Question: 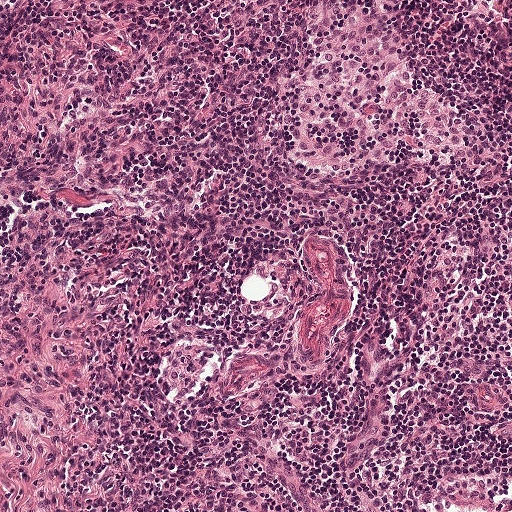
About what magnification does this crop show?

Choices:
 (A) about 2.5×
 (B) about 40×
 (C) about 20×
 (D) about 10×
 (E) about 5×

Answer: (D) about 10×
Lymph node section stained with H&E, from a whole-slide image of a breast-cancer sentinel node. Magnification about 10×, about 0.5 mm across the frame.